A 1.9-mm field of an H&E-stained sentinel lymph node from a breast-cancer patient (whole-slide image), shown at about 2.5×.
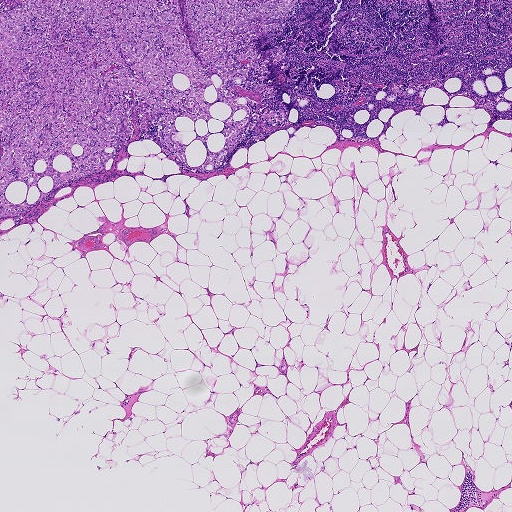
The outlined metastatic tumour's edge, as a closed clockwise path of 21 points: (0, 0), (301, 0), (292, 16), (265, 24), (280, 26), (239, 49), (279, 47), (284, 56), (269, 62), (266, 80), (252, 68), (232, 85), (249, 116), (220, 165), (183, 163), (155, 125), (139, 128), (135, 111), (131, 136), (103, 168), (3, 218).
The annotated tumour makes up about 15% of the crop.